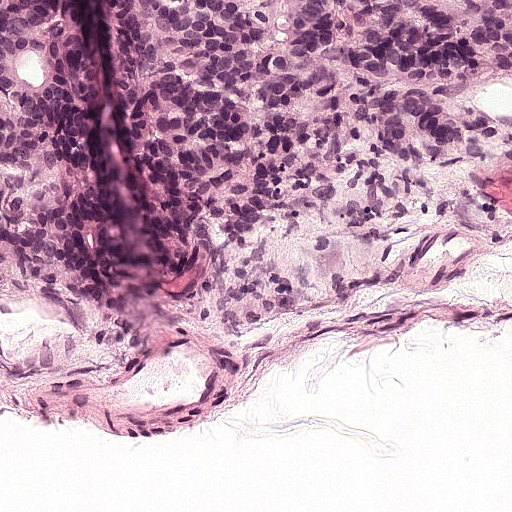
Lymph node section stained with H&E, from a whole-slide image of a breast-cancer sentinel node. Magnification about 20×, about 0.25 mm across the frame.
Question: Is any metastatic breast cancer visible in this crop?
Answer: Yes.
Two metastatic tumour regions, each outlined as a closed clockwise path in crop pixels (x, y), largest first: region 1: (511, 0), (511, 163), (366, 250), (286, 270), (224, 303), (195, 302), (156, 210), (150, 5); region 2: (0, 0), (66, 0), (69, 50), (50, 130), (38, 154), (30, 213), (30, 270), (36, 270), (37, 278), (0, 284).
Tumour covers about 40% of the frame.